Question: 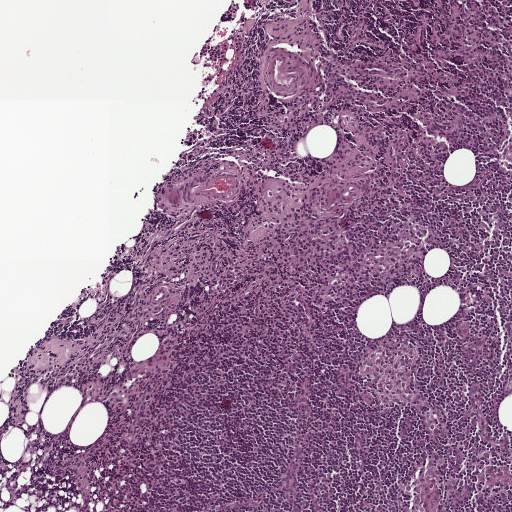
Which magnification is this H&E lymph node field most likely shown at?

Choices:
 (A) about 5×
 (B) about 2.5×
 (C) about 20×
 (D) about 40×
 (E) about 10×

Answer: (A) about 5×
H&E-stained section of a sentinel lymph node (breast cancer), from a whole-slide image, viewed at about 5×: the field is about 1 mm across.